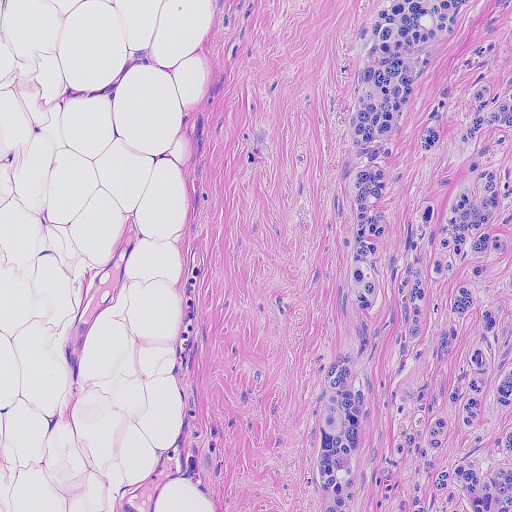
Lymph node section stained with H&E, from a whole-slide image of a breast-cancer sentinel node. Magnification about 10×, about 0.46 mm across the frame.
The outlined metastatic tumour's edge, as a closed clockwise path of 10 points: (511, 0), (511, 511), (323, 511), (312, 479), (321, 377), (352, 352), (354, 214), (343, 164), (355, 66), (379, 5).
About 35% of this field is tumour.